Image:
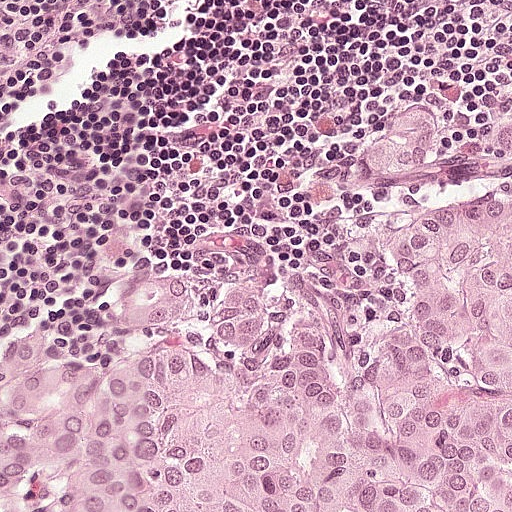
A 0.25-mm field of an H&E-stained sentinel lymph node from a breast-cancer patient (whole-slide image), shown at about 20×.
Question:
Show where the tumour is in this image.
Answer:
Tumour region outline (a closed clockwise path, crop pixels): (510, 106), (511, 511), (0, 511), (2, 369), (44, 353), (73, 370), (118, 369), (131, 352), (106, 312), (132, 276), (170, 260), (280, 278), (328, 332), (400, 334), (403, 290), (339, 255), (329, 228), (465, 220), (499, 192), (394, 192), (349, 176), (340, 156), (379, 117), (486, 128).
Tumour covers about 50% of the frame.